Question: 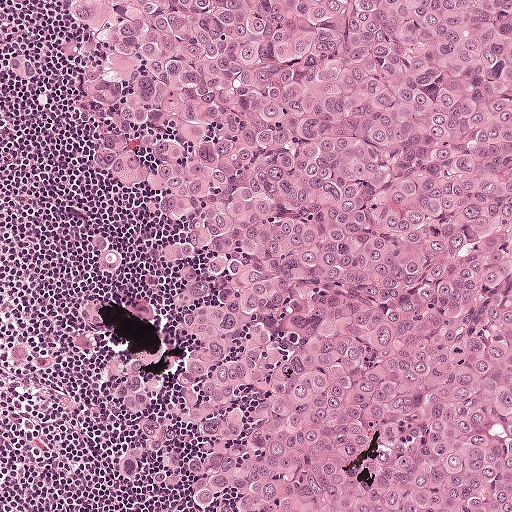
A 0.5-mm field of an H&E-stained sentinel lymph node from a breast-cancer patient (whole-slide image), shown at about 10×.
About how much of this crop is taken up by metastatic carcinoma?

Choices:
 (A) about 10% to 20%
 (B) none: no tumour is outlined
 (C) about 25% to 45%
 (D) about 5% or less
 (E) about 50% or more

Answer: (E) about 50% or more
About 80% of the field is tumour.
Outlines of two tumour regions, largest first (closed clockwise paths, crop pixels): region 1: (66, 0), (511, 0), (511, 511), (210, 511), (168, 281), (103, 169); region 2: (92, 233), (127, 251), (118, 253), (145, 259), (152, 274), (166, 388), (193, 485), (189, 498), (147, 498), (116, 483), (116, 424), (104, 403), (3, 374), (5, 358), (16, 348), (53, 348), (61, 342), (80, 251).